Image:
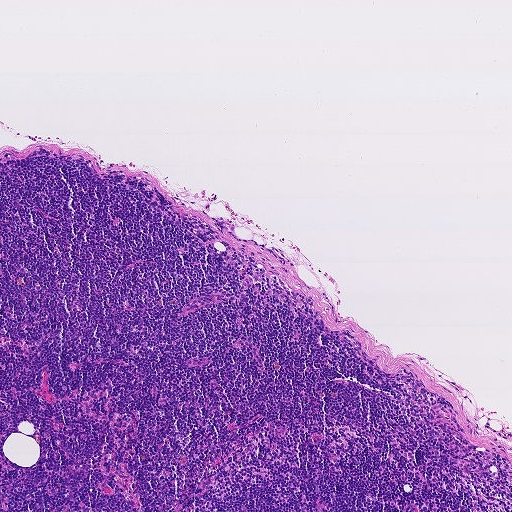
This is a crop of a whole-slide image: an H&E-stained breast-cancer sentinel lymph node section at roughly 5× magnification (the crop spans about 0.93 mm).
Question:
Is there metastatic carcinoma in this field?
Answer:
No, this field holds no outlined metastasis.